Question: 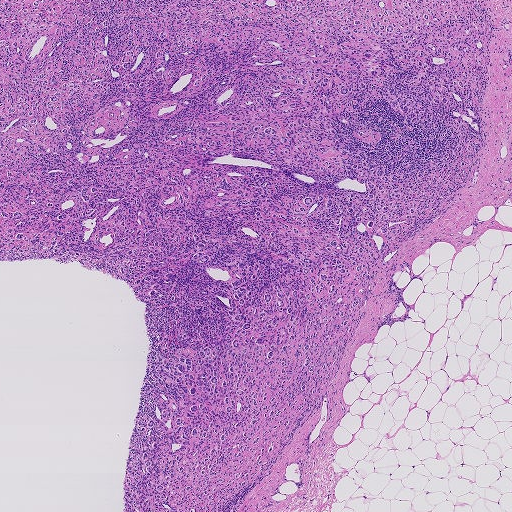
Lymph node section stained with H&E, from a whole-slide image of a breast-cancer sentinel node. Magnification about 2.5×, about 1.9 mm across the frame.
About how much of this crop is taken up by metastatic carcinoma?

Choices:
 (A) none: no tumour is outlined
 (B) about 25% to 45%
 (C) about 50% or more
 (D) about 5% or less
 (E) about 10% to 20%

Answer: (C) about 50% or more
About 65% of the field is tumour.
One metastatic tumour region; its boundary, reduced to 11 corners and listed clockwise: (0, 0), (488, 0), (478, 171), (375, 270), (365, 316), (319, 406), (232, 511), (129, 511), (145, 303), (76, 261), (0, 261).